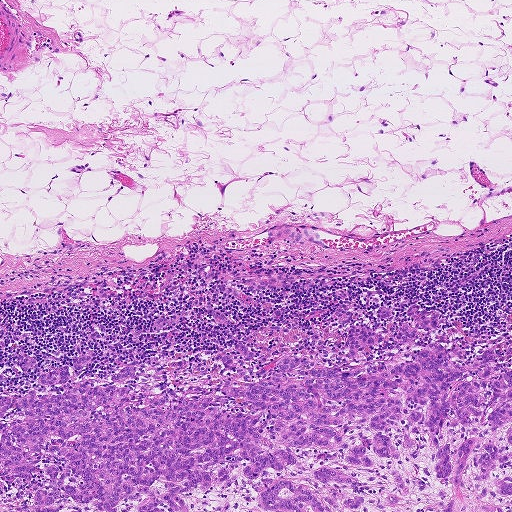
H&E-stained section of a sentinel lymph node (breast cancer), from a whole-slide image, viewed at about 5×: the field is about 0.93 mm across.
Boundaries of three metastatic tumour regions, simplified and listed clockwise, largest first: region 1: (442, 333), (466, 359), (510, 338), (511, 511), (0, 511), (2, 394), (63, 392), (34, 384), (18, 353), (43, 372), (96, 352), (83, 380), (150, 365), (138, 395), (189, 398), (236, 373), (213, 360), (219, 346), (233, 370), (293, 355), (378, 370); region 2: (338, 301), (346, 304), (348, 312), (358, 314), (354, 322), (368, 326), (376, 323), (375, 314), (380, 306), (388, 306), (397, 322), (414, 326), (406, 309), (414, 304), (447, 316), (437, 330), (385, 351), (381, 345), (367, 347), (354, 356), (342, 347), (342, 324), (330, 314); region 3: (278, 225), (310, 228), (318, 232), (320, 239), (325, 245), (331, 247), (309, 241), (301, 243), (270, 239), (267, 232).
About 30% of the image area is annotated as tumour.